Image:
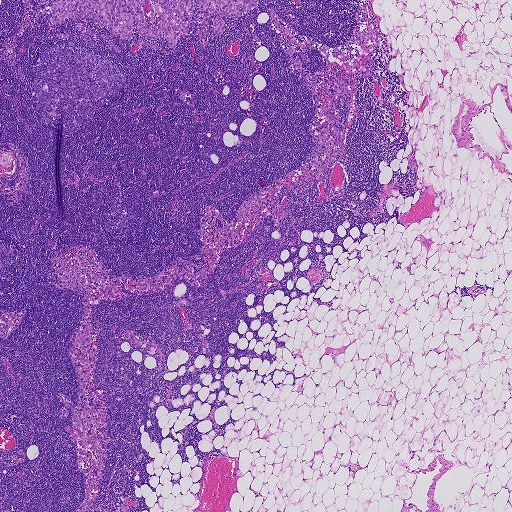
Lymph node section stained with H&E, from a whole-slide image of a breast-cancer sentinel node. Magnification about 2.5×, about 1.9 mm across the frame.
Question:
Is there metastatic carcinoma in this field?
Answer:
Yes.
Metastatic tumour outline, simplified to 40 points and listed clockwise in crop pixels (x, y): (32, 0), (258, 2), (257, 7), (238, 18), (222, 18), (226, 25), (221, 34), (215, 35), (215, 18), (208, 7), (200, 9), (198, 2), (195, 14), (186, 19), (193, 23), (193, 28), (177, 39), (174, 49), (163, 36), (150, 39), (140, 36), (135, 26), (132, 37), (123, 40), (109, 33), (105, 25), (102, 28), (89, 17), (83, 21), (85, 29), (82, 30), (75, 29), (75, 24), (81, 21), (76, 16), (72, 20), (65, 18), (62, 26), (48, 26), (52, 4).
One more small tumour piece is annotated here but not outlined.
The annotated tumour makes up under 5% of the crop.